Image:
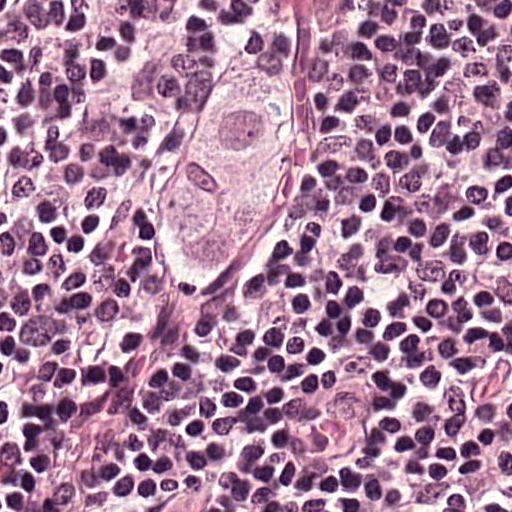
This is a crop of a whole-slide image: an H&E-stained breast-cancer sentinel lymph node section at roughly 40× magnification (the crop spans about 0.12 mm).
Question:
Outline the metastatic carcinoma in this image, as closed paths of (x, y) pixel coordinates.
Answer:
One metastatic tumour region; its boundary, reduced to 13 corners and listed clockwise: (240, 52), (306, 70), (321, 107), (321, 136), (308, 186), (280, 239), (243, 281), (206, 303), (161, 289), (143, 262), (140, 228), (195, 86), (206, 70).
Tumour covers about 10% of the frame.